Image:
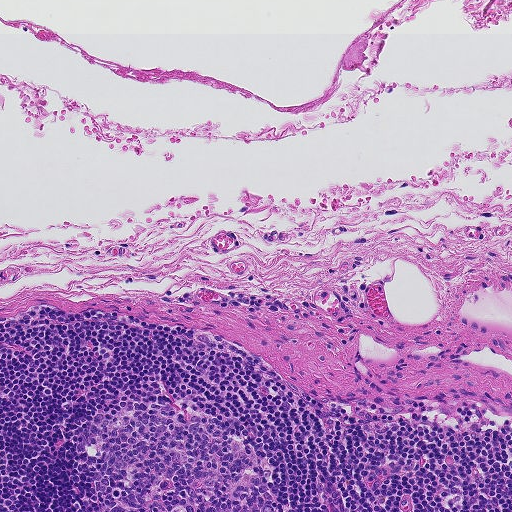
Lymph node section stained with H&E, from a whole-slide image of a breast-cancer sentinel node. Magnification about 10×, about 0.46 mm across the frame.
Question:
Is any metastatic breast cancer visible in this crop?
Answer:
No. No metastatic tumour is outlined in this field.